A 0.23-mm field of an H&E-stained sentinel lymph node from a breast-cancer patient (whole-slide image), shown at about 20×.
Image:
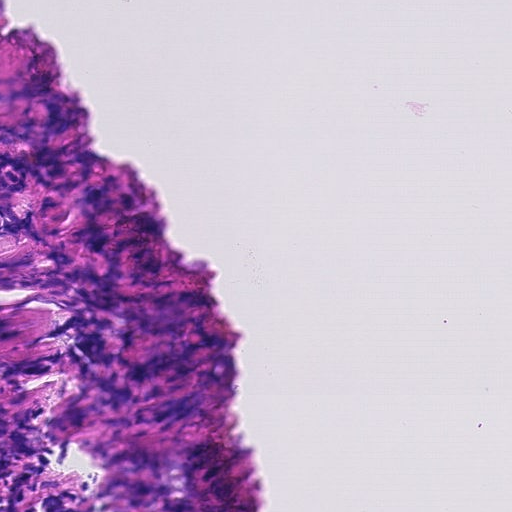
Question:
Is there metastatic carcinoma in this field?
Answer:
No, this field holds no outlined metastasis.